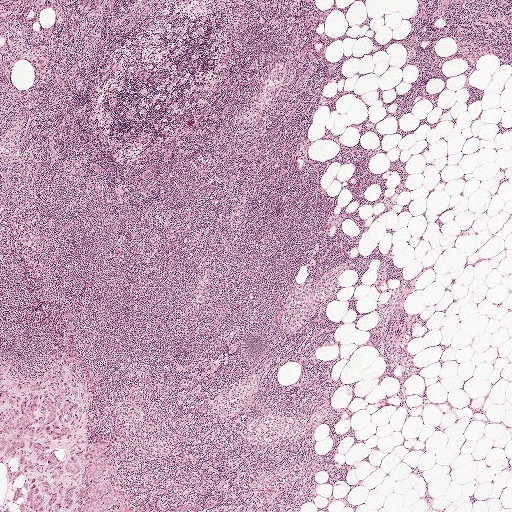
Lymph node section stained with H&E, from a whole-slide image of a breast-cancer sentinel node. Magnification about 2.5×, about 2.0 mm across the frame.
Question: Is any metastatic breast cancer visible in this crop?
Answer: Yes.
Tumour region outline (a closed clockwise path, crop pixels): (58, 345), (68, 352), (93, 395), (94, 433), (116, 444), (123, 490), (144, 511), (21, 511), (23, 497), (16, 500), (13, 493), (25, 476), (14, 484), (7, 482), (9, 469), (18, 466), (16, 458), (0, 465), (0, 363), (30, 371).
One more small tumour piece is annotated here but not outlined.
About 5% of this field is tumour.